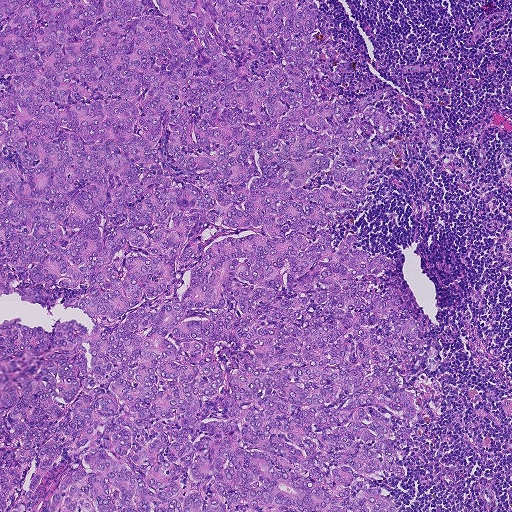
A 0.93-mm field of an H&E-stained sentinel lymph node from a breast-cancer patient (whole-slide image), shown at about 5×.
Question: Trace the edge of each tumour region in this crop, as (x, y) pixel points.
Answer: Tumour region outline (a closed clockwise path, crop pixels): (0, 0), (334, 4), (341, 83), (377, 83), (339, 96), (398, 91), (403, 126), (370, 139), (380, 146), (402, 138), (410, 159), (328, 232), (405, 259), (439, 344), (429, 375), (446, 409), (418, 414), (406, 475), (368, 481), (397, 510), (0, 511).
The annotated tumour makes up about 75% of the crop.